Question: 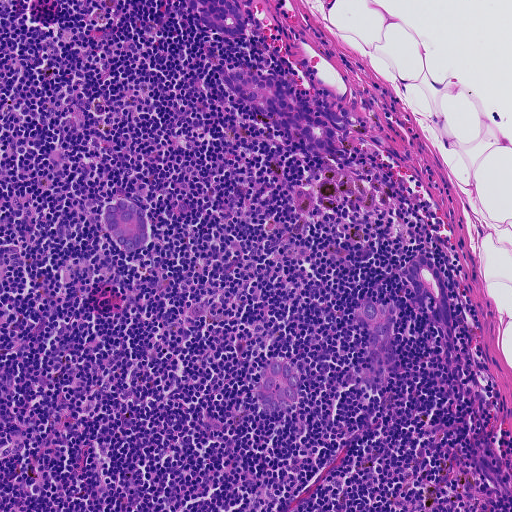
Lymph node section stained with H&E, from a whole-slide image of a breast-cancer sentinel node. Magnification about 10×, about 0.46 mm across the frame.
What fraction of the image area is metastatic tumour?

Choices:
 (A) none: no tumour is outlined
 (B) about 50% or more
 (C) about 25% to 45%
 (D) about 5% or less
 (E) about 10% to 20%

Answer: (D) about 5% or less
About 5% of the field is tumour.
Outlines of six tumour regions, largest first (closed clockwise paths, crop pixels): region 1: (226, 69), (237, 69), (276, 75), (296, 98), (319, 105), (338, 106), (346, 112), (349, 122), (342, 141), (342, 151), (336, 157), (326, 156), (311, 142), (280, 134), (266, 118), (256, 115), (244, 99), (231, 91), (218, 75); region 2: (420, 253), (430, 254), (441, 274), (454, 321), (448, 327), (438, 325), (430, 319), (416, 302), (409, 282), (405, 276), (406, 266), (412, 258); region 3: (366, 298), (380, 304), (390, 302), (398, 308), (394, 328), (394, 339), (399, 348), (399, 358), (393, 366), (384, 369), (376, 364), (370, 355), (368, 346), (366, 326), (361, 307); region 4: (272, 357), (293, 360), (298, 379), (298, 398), (291, 406), (282, 412), (272, 412), (263, 410), (254, 391), (265, 373), (265, 363); region 5: (117, 199), (127, 200), (145, 211), (149, 225), (149, 235), (137, 251), (128, 251), (118, 248), (111, 240), (103, 212), (108, 204); region 6: (187, 0), (230, 0), (242, 8), (246, 16), (246, 26), (242, 35), (233, 38), (205, 25), (197, 16).